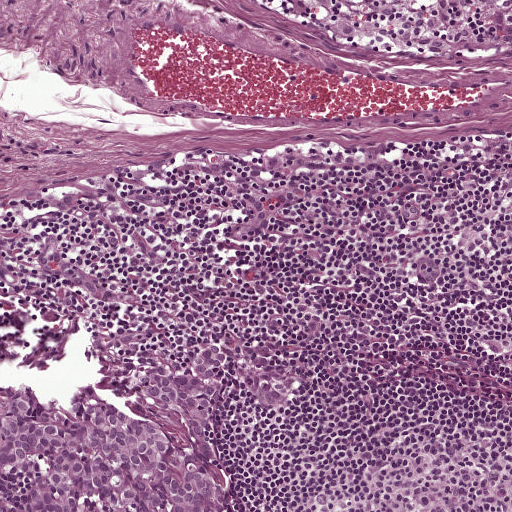
This is a crop of a whole-slide image: an H&E-stained breast-cancer sentinel lymph node section at roughly 10× magnification (the crop spans about 0.5 mm).
Tumour region outline (a closed clockwise path, crop pixels): (248, 338), (290, 375), (279, 381), (290, 394), (281, 410), (247, 400), (223, 373), (211, 446), (224, 511), (25, 511), (9, 474), (0, 470), (0, 383), (23, 381), (55, 401), (88, 382), (192, 448), (146, 389), (144, 370), (182, 364), (211, 341), (238, 354).
Tumour covers about 10% of the frame.